Question: 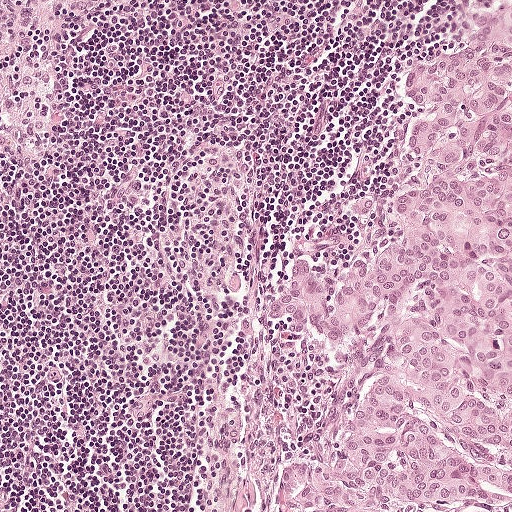
This is a crop of a whole-slide image: an H&E-stained breast-cancer sentinel lymph node section at roughly 10× magnification (the crop spans about 0.5 mm).
Estimate the proportion of this field that is metastatic tumour.

Choices:
 (A) about 10% to 20%
 (B) about 5% or less
 (C) none: no tumour is outlined
 (D) about 25% to 45%
 (E) about 50% or more

Answer: (D) about 25% to 45%
About 30% of the field is tumour.
Tumour region outline (a closed clockwise path, crop pixels): (481, 0), (511, 0), (511, 511), (278, 511), (284, 471), (326, 419), (346, 364), (334, 344), (271, 326), (265, 310), (302, 264), (330, 288), (346, 281), (358, 254), (354, 213), (378, 207), (386, 233), (410, 180), (400, 136), (413, 74), (468, 47), (488, 10).